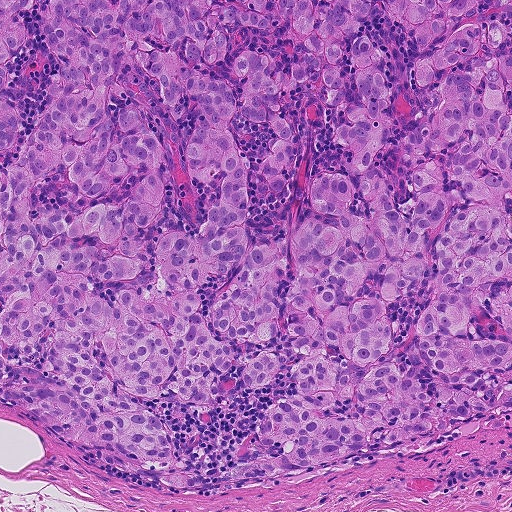
This is a crop of a whole-slide image: an H&E-stained breast-cancer sentinel lymph node section at roughly 10× magnification (the crop spans about 0.46 mm).
This field holds annotated metastatic tumour.
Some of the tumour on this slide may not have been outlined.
The outlined metastatic tumour's edge, as a closed clockwise path of 18 points: (0, 0), (511, 0), (511, 414), (320, 472), (300, 470), (255, 428), (263, 410), (299, 392), (293, 364), (278, 386), (219, 407), (136, 401), (166, 422), (172, 471), (205, 485), (180, 489), (132, 476), (4, 404).
About 85% of the image area is annotated as tumour.